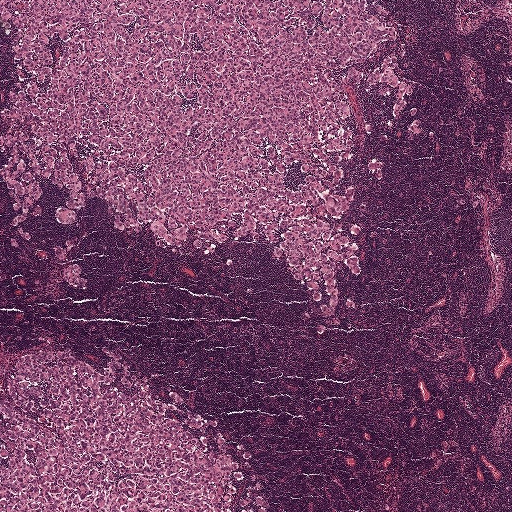
This is a crop of a whole-slide image: an H&E-stained breast-cancer sentinel lymph node section at roughly 2.5× magnification (the crop spans about 2.0 mm).
Outlines of four tumour regions, largest first (closed clockwise paths, crop pixels): region 1: (0, 0), (386, 8), (422, 129), (346, 85), (331, 192), (353, 193), (325, 218), (362, 232), (341, 232), (338, 323), (315, 331), (270, 242), (162, 250), (96, 197), (61, 223), (43, 179), (7, 248); region 2: (100, 347), (120, 353), (148, 378), (157, 398), (177, 394), (191, 413), (217, 422), (230, 450), (235, 444), (249, 449), (269, 511), (0, 511), (0, 393), (19, 357), (70, 350), (101, 375), (107, 358); region 3: (73, 236), (78, 237), (77, 241), (66, 252), (65, 258), (69, 262), (78, 263), (81, 266), (82, 279), (82, 286), (69, 283), (62, 274), (61, 264), (53, 255), (55, 248), (64, 244), (68, 238); region 4: (375, 160), (382, 164), (382, 174), (380, 179), (373, 177), (370, 168), (367, 166), (368, 163).
About 45% of this field is tumour.